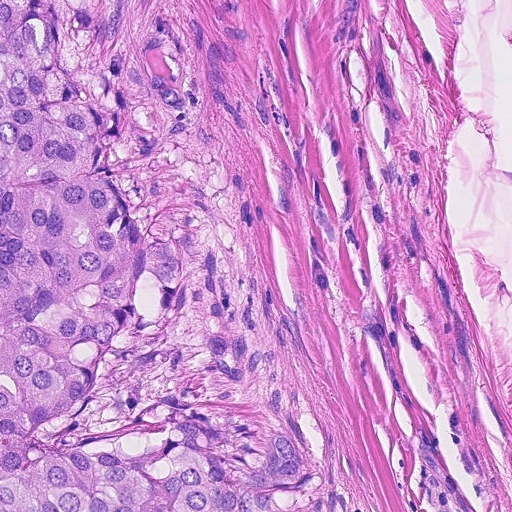
A 0.23-mm field of an H&E-stained sentinel lymph node from a breast-cancer patient (whole-slide image), shown at about 20×.
Question: Describe where the metastatic carcinoma lies in this crop.
Answer: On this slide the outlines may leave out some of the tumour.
Tumour region outline (a closed clockwise path, crop pixels): (0, 0), (52, 0), (61, 59), (104, 113), (108, 183), (142, 239), (136, 304), (110, 366), (94, 394), (38, 426), (161, 468), (255, 460), (281, 429), (310, 446), (310, 511), (0, 511).
The annotated tumour makes up about 25% of the crop.